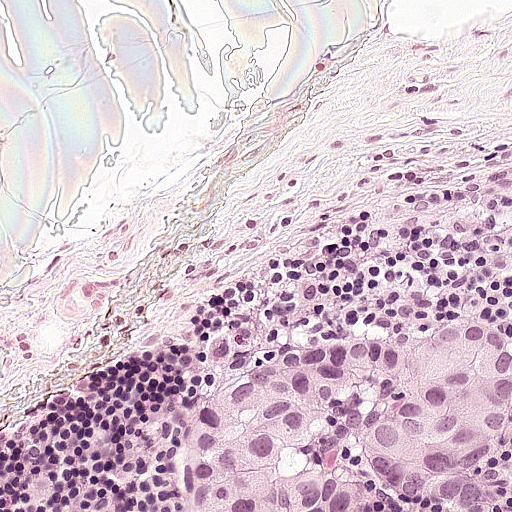
This is a crop of a whole-slide image: an H&E-stained breast-cancer sentinel lymph node section at roughly 20× magnification (the crop spans about 0.25 mm).
One metastatic tumour region; its boundary, reduced to 13 corners and listed clockwise: (468, 312), (511, 340), (510, 426), (469, 470), (452, 470), (427, 496), (377, 511), (183, 511), (182, 435), (206, 391), (283, 349), (318, 318), (366, 330).
The annotated tumour makes up about 20% of the crop.